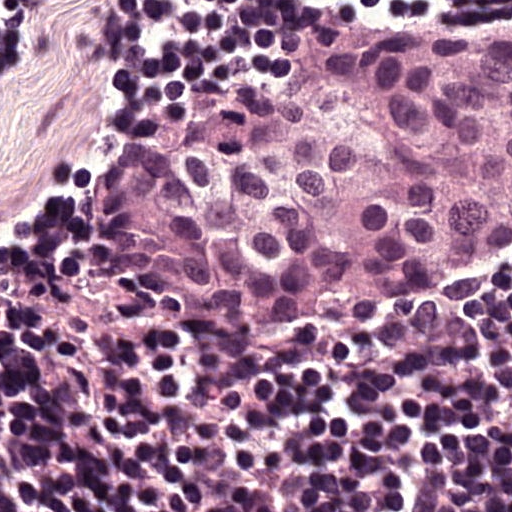
Lymph node section stained with H&E, from a whole-slide image of a breast-cancer sentinel node. Magnification about 40×, about 0.12 mm across the frame.
Metastatic tumour outline, simplified to 11 points and listed clockwise in crop pixels (x, y): (306, 0), (511, 0), (511, 264), (341, 339), (113, 328), (44, 309), (19, 271), (31, 221), (131, 121), (244, 78), (300, 40).
The annotated tumour makes up about 45% of the crop.